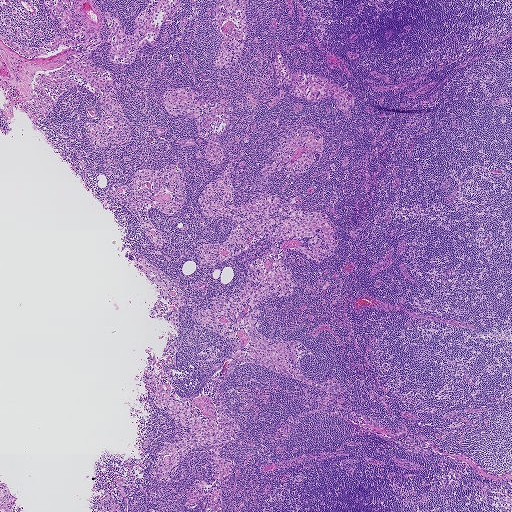
H&E-stained section of a sentinel lymph node (breast cancer), from a whole-slide image, viewed at about 2.5×: the field is about 1.9 mm across.
Question: Is any metastatic breast cancer visible in this crop?
Answer: No. No metastatic tumour is outlined in this field.